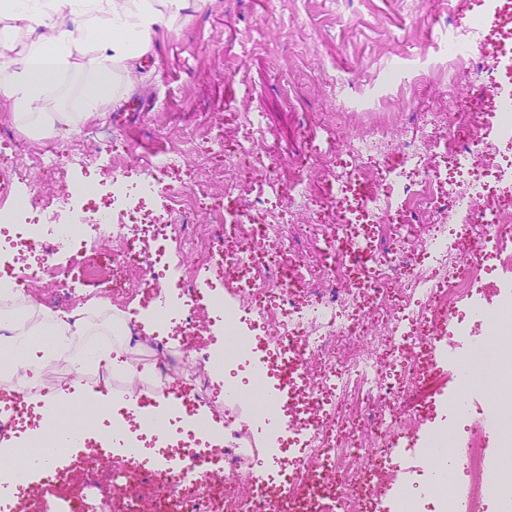
A 0.46-mm field of an H&E-stained sentinel lymph node from a breast-cancer patient (whole-slide image), shown at about 10×.